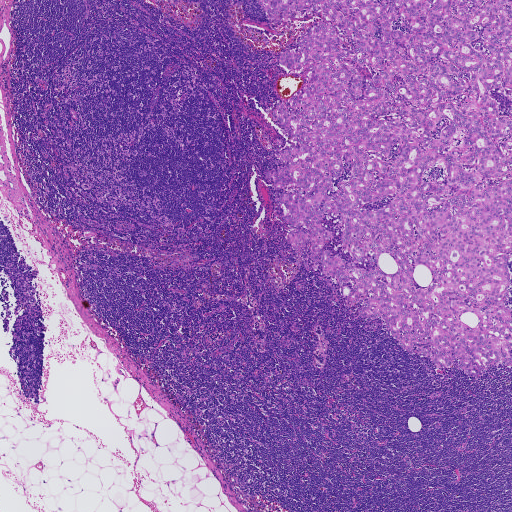
Lymph node section stained with H&E, from a whole-slide image of a breast-cancer sentinel node. Magnification about 2.5×, about 1.9 mm across the frame.
Question: Describe where the metastatic carcinoma lies in this crop.
Answer: Metastatic tumour outline, simplified to 16 points and listed clockwise in crop pixels (x, y): (511, 0), (511, 366), (472, 377), (408, 352), (294, 252), (275, 200), (285, 190), (266, 175), (296, 144), (264, 110), (306, 86), (310, 71), (279, 57), (329, 18), (273, 23), (256, 1).
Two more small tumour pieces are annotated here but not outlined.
About 30% of this field is tumour.

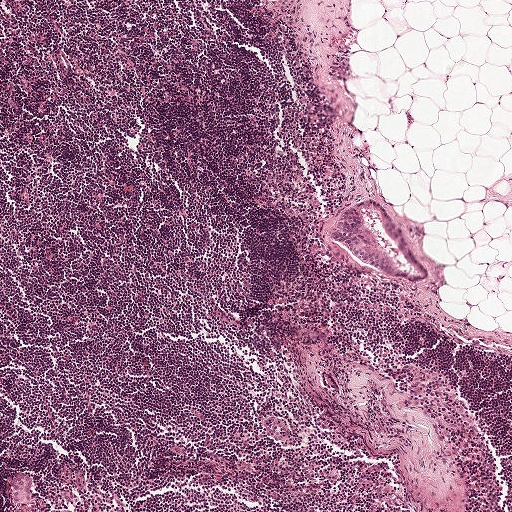
Lymph node section stained with H&E, from a whole-slide image of a breast-cancer sentinel node. Magnification about 5×, about 1 mm across the frame.
Question: Describe where the metastatic carcinoma lies in this crop.
Answer: Two metastatic tumour regions, each outlined as a closed clockwise path in crop pixels (x, y), largest first: region 1: (369, 198), (372, 200), (372, 208), (367, 210), (363, 216), (365, 224), (370, 231), (372, 244), (376, 252), (381, 255), (381, 266), (374, 269), (365, 267), (358, 257), (329, 238), (328, 230), (332, 224), (344, 210); region 2: (15, 471), (34, 476), (36, 488), (36, 500), (20, 509), (12, 507), (11, 491), (5, 481), (6, 474).
Under 5% of the image area is annotated as tumour.

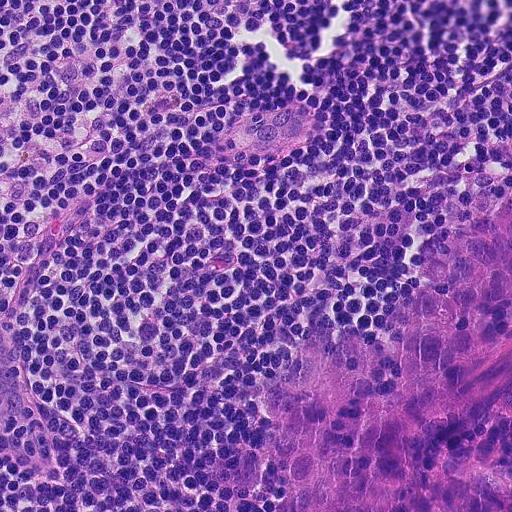
H&E-stained section of a sentinel lymph node (breast cancer), from a whole-slide image, viewed at about 20×: the field is about 0.23 mm across.
Question: Describe where the metastatic carcinoma lies in this crop.
Answer: One metastatic tumour region; its boundary, reduced to 16 corners and listed clockwise: (511, 156), (511, 398), (453, 434), (438, 460), (511, 491), (511, 511), (270, 511), (280, 499), (268, 440), (276, 380), (312, 333), (372, 330), (397, 299), (438, 288), (418, 254), (487, 216).
The annotated tumour makes up about 20% of the crop.

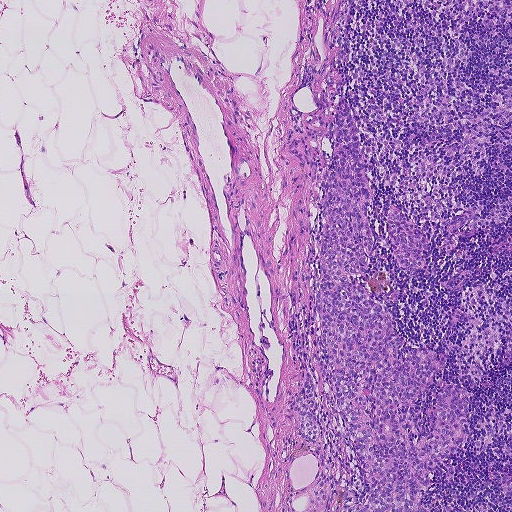
This is a crop of a whole-slide image: an H&E-stained breast-cancer sentinel lymph node section at roughly 5× magnification (the crop spans about 0.93 mm).
Question: Describe where the metastatic carcinoma lies in this crop.
Answer: One metastatic tumour region; its boundary, reduced to 37 corners and listed clockwise: (345, 96), (371, 228), (386, 237), (392, 203), (432, 249), (409, 272), (377, 238), (369, 265), (369, 274), (394, 281), (395, 300), (383, 306), (394, 336), (407, 340), (403, 348), (448, 359), (412, 405), (412, 424), (424, 440), (432, 435), (443, 380), (471, 399), (456, 453), (426, 475), (434, 481), (424, 506), (432, 511), (343, 511), (366, 481), (334, 393), (312, 386), (322, 432), (310, 444), (283, 411), (306, 367), (318, 380), (320, 183).
Tumour covers about 10% of the frame.